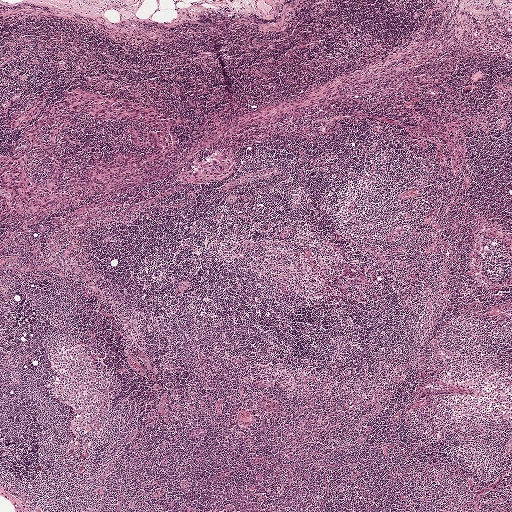
H&E-stained section of a sentinel lymph node (breast cancer), from a whole-slide image, viewed at about 2.5×: the field is about 2.0 mm across.
Question: Which parts of this field are metastatic tumour?
Answer: Two metastatic tumour regions, each outlined as a closed clockwise path in crop pixels (x, y), largest first: region 1: (74, 81), (143, 102), (182, 117), (182, 122), (174, 123), (177, 146), (157, 162), (58, 204), (27, 216), (8, 216), (0, 227), (0, 154), (9, 152), (17, 136), (8, 128), (10, 121), (45, 91), (46, 104), (56, 102); region 2: (222, 147), (229, 147), (235, 170), (223, 180), (216, 182), (182, 183), (174, 181), (173, 175), (176, 170), (192, 159), (210, 155), (212, 151).
Tumour covers about 5% of the frame.